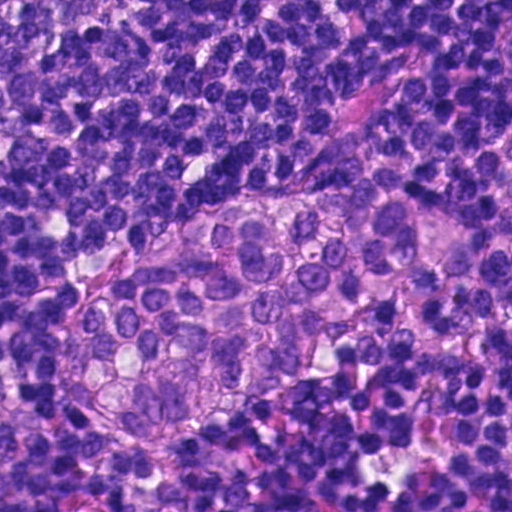
A 0.12-mm field of an H&E-stained sentinel lymph node from a breast-cancer patient (whole-slide image), shown at about 40×.
The outlined metastatic tumour's edge, as a closed clockwise path of 12 points: (361, 191), (399, 195), (467, 232), (376, 303), (305, 336), (251, 390), (188, 433), (149, 434), (81, 397), (62, 361), (88, 290), (209, 205).
About 20% of the image area is annotated as tumour.